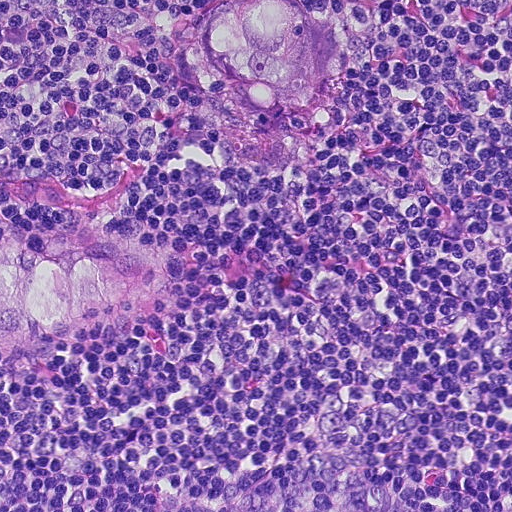
A 0.23-mm field of an H&E-stained sentinel lymph node from a breast-cancer patient (whole-slide image), shown at about 20×.
Outlines of two tumour regions, largest first (closed clockwise paths, crop pixels): region 1: (3, 224), (31, 226), (54, 241), (80, 232), (136, 242), (158, 260), (156, 287), (136, 306), (53, 330), (5, 361), (0, 358); region 2: (228, 0), (299, 0), (325, 22), (335, 56), (328, 89), (300, 111), (266, 113), (232, 100), (208, 74), (193, 42), (204, 8).
The annotated tumour makes up about 10% of the crop.